Question: 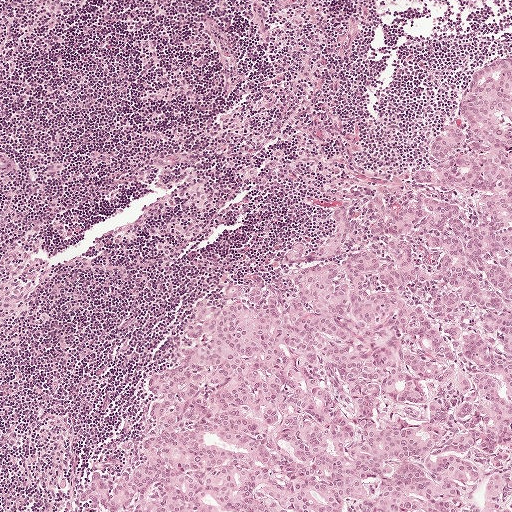
H&E-stained section of a sentinel lymph node (breast cancer), from a whole-slide image, viewed at about 5×: the field is about 1 mm across.
Roughly what share of this field is metastatic tumour?

Choices:
 (A) about 5% or less
 (B) about 50% or more
 (C) none: no tumour is outlined
 (D) about 10% to 20%
 (E) about 25% to 45%

Answer: (E) about 25% to 45%
About 40% of the field is tumour.
Metastatic tumour outline, simplified to 23 points and listed clockwise in crop pixels (x, y): (511, 59), (511, 511), (80, 505), (97, 474), (120, 482), (122, 449), (135, 446), (138, 458), (150, 383), (182, 363), (194, 310), (225, 308), (222, 294), (238, 281), (295, 300), (277, 273), (320, 264), (282, 260), (283, 250), (316, 248), (351, 202), (404, 193), (466, 78).